Image:
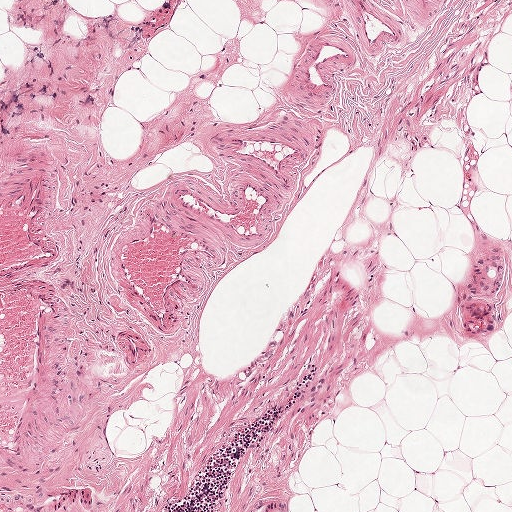
A 1-mm field of an H&E-stained sentinel lymph node from a breast-cancer patient (whole-slide image), shown at about 5×.
Question:
Does this lymph node field contain metastatic tumour?
Answer:
No, this field holds no outlined metastasis.